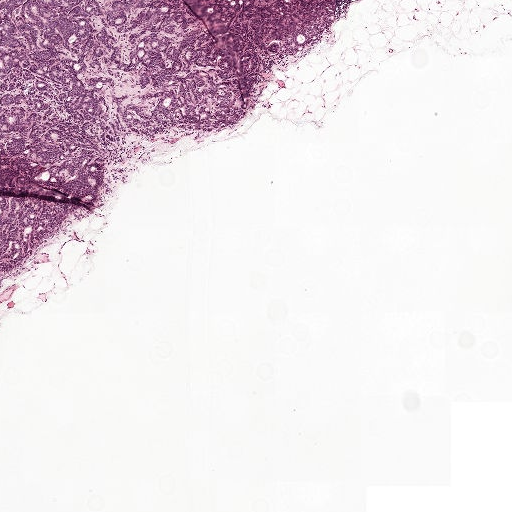
H&E-stained section of a sentinel lymph node (breast cancer), from a whole-slide image, viewed at about 2.5×: the field is about 2.0 mm across.
Question: Is there metastatic carcinoma in this field?
Answer: Yes.
Boundaries of three metastatic tumour regions, simplified and listed clockwise, largest first: region 1: (0, 0), (179, 0), (203, 25), (241, 103), (238, 120), (218, 129), (114, 139), (93, 197), (1, 166); region 2: (204, 0), (335, 0), (336, 6), (321, 1), (309, 3), (271, 21), (260, 34), (265, 44), (279, 41), (296, 34), (333, 12), (336, 16), (330, 20), (316, 38), (265, 69), (252, 70), (240, 58); region 3: (0, 194), (50, 200), (72, 206), (72, 211), (61, 226), (7, 268), (0, 275).
Tumour covers about 15% of the frame.

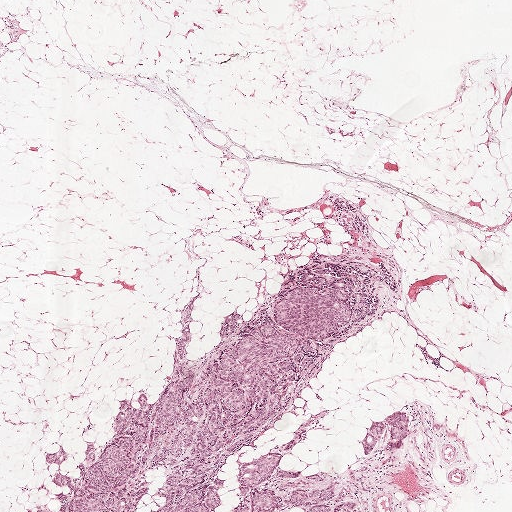
A 2.0-mm field of an H&E-stained sentinel lymph node from a breast-cancer patient (whole-slide image), shown at about 2.5×.
Question: Is there metastatic carcinoma in this field?
Answer: Yes.
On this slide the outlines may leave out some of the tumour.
Metastatic tumour outline, simplified to 24 points and listed clockwise in crop pixels (x, y): (329, 191), (357, 201), (388, 231), (410, 289), (403, 314), (336, 355), (299, 409), (291, 442), (331, 441), (391, 410), (410, 413), (410, 444), (383, 480), (383, 511), (21, 511), (45, 452), (109, 425), (156, 375), (188, 295), (215, 290), (229, 302), (273, 287), (291, 259), (295, 213).
About 25% of the image area is annotated as tumour.

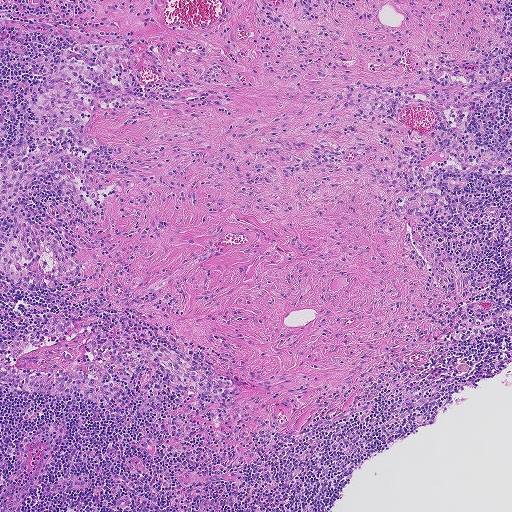
This is a crop of a whole-slide image: an H&E-stained breast-cancer sentinel lymph node section at roughly 5× magnification (the crop spans about 0.93 mm).
Question: Is there metastatic carcinoma in this field?
Answer: No, this field holds no outlined metastasis.

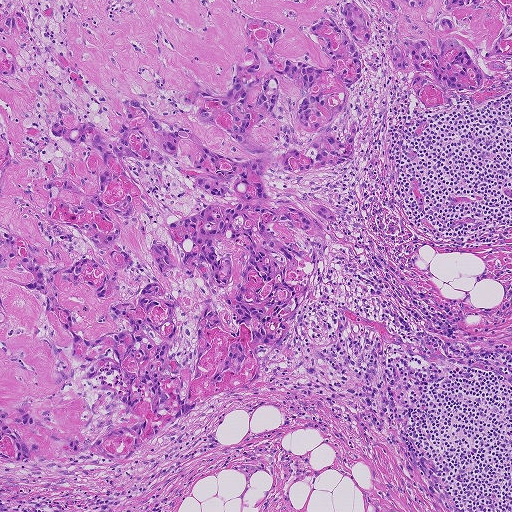
Lymph node section stained with H&E, from a whole-slide image of a breast-cancer sentinel node. Magnification about 5×, about 0.93 mm across the frame.
Question: Is there metastatic carcinoma in this field?
Answer: Yes.
Metastatic tumour outline, simplified to 20 points and listed clockwise in crop pixels (x, y): (0, 0), (511, 0), (511, 83), (476, 106), (421, 108), (413, 73), (389, 66), (387, 43), (357, 47), (356, 158), (300, 183), (338, 218), (325, 222), (331, 242), (287, 341), (258, 361), (252, 384), (218, 394), (126, 464), (4, 461).
The annotated tumour makes up about 60% of the crop.